Question: 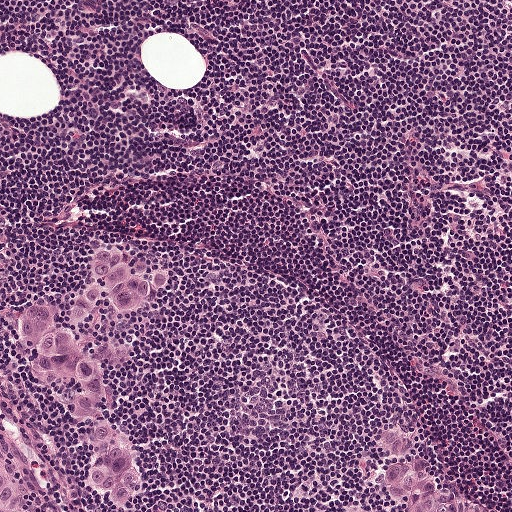
This is a crop of a whole-slide image: an H&E-stained breast-cancer sentinel lymph node section at roughly 10× magnification (the crop spans about 0.5 mm).
Roughly what share of this field is metastatic tumour?

Choices:
 (A) none: no tumour is outlined
 (B) about 25% to 45%
 (C) about 10% to 20%
 (D) about 50% or more
 (E) about 5% or less

Answer: (C) about 10% to 20%
About 10% of the field is tumour.
Outlines of three tumour regions, largest first (closed clockwise paths, crop pixels): region 1: (91, 247), (118, 247), (142, 266), (166, 268), (170, 284), (146, 314), (122, 317), (114, 325), (125, 362), (109, 376), (112, 395), (146, 470), (136, 510), (114, 511), (88, 486), (89, 446), (75, 416), (34, 384), (15, 351), (8, 320), (26, 301), (62, 302), (84, 294), (91, 287); region 2: (386, 426), (410, 429), (422, 440), (441, 478), (472, 492), (490, 511), (387, 511), (374, 489), (368, 449), (370, 431); region 3: (0, 435), (15, 450), (16, 458), (20, 459), (36, 489), (43, 511), (0, 511).